This is a crop of a whole-slide image: an H&E-stained breast-cancer sentinel lymph node section at roughly 20× magnification (the crop spans about 0.25 mm).
Image:
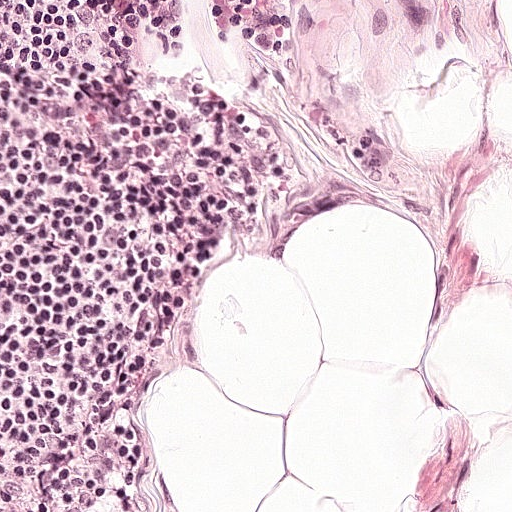
Question:
Does this lymph node field contain metastatic tumour?
Answer:
No, this field holds no outlined metastasis.